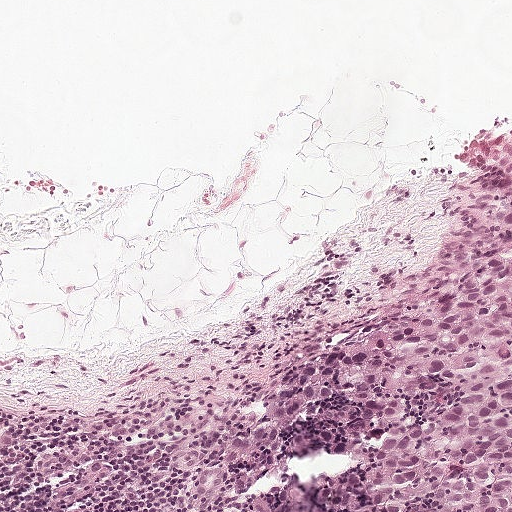
A 0.5-mm field of an H&E-stained sentinel lymph node from a breast-cancer patient (whole-slide image), shown at about 10×.
This field holds annotated metastatic tumour.
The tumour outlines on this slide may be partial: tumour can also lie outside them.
Tumour region outline (a closed clockwise path, crop pixels): (511, 148), (511, 511), (349, 511), (336, 473), (240, 505), (176, 499), (178, 451), (276, 342), (386, 257), (482, 158).
About 30% of the image area is annotated as tumour.